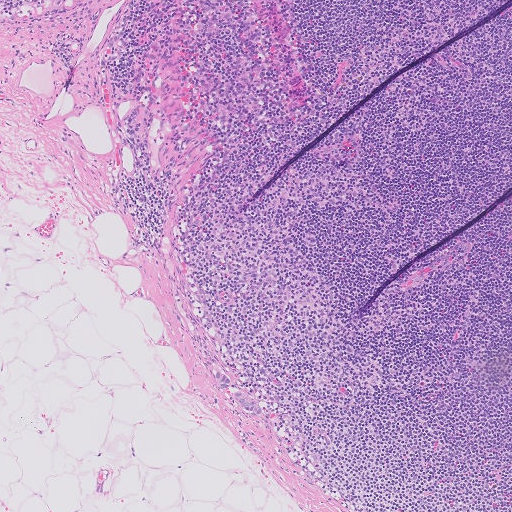
A 1.0-mm field of an H&E-stained sentinel lymph node from a breast-cancer patient (whole-slide image), shown at about 5×.
Two metastatic tumour regions, each outlined as a closed clockwise path in crop pixels (x, y), largest first: region 1: (233, 391), (240, 391), (244, 393), (260, 408), (261, 411), (260, 415), (254, 417), (245, 410), (232, 398), (230, 394); region 2: (218, 369), (222, 373), (229, 377), (230, 380), (230, 384), (230, 387), (226, 388), (223, 388), (218, 384), (214, 377), (213, 374), (214, 370).
Tumour covers under 5% of the frame.